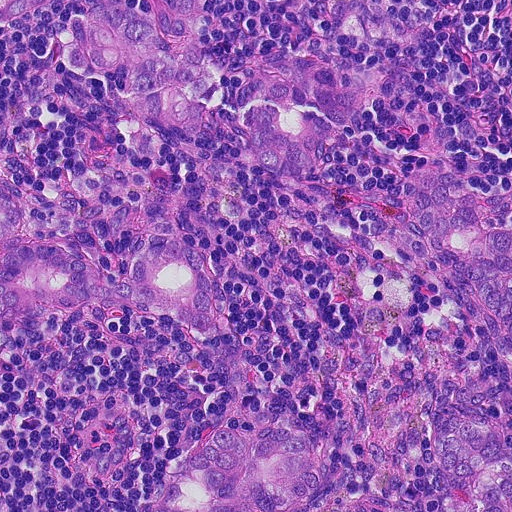
This is a crop of a whole-slide image: an H&E-stained breast-cancer sentinel lymph node section at roughly 20× magnification (the crop spans about 0.23 mm).
Six metastatic tumour regions, each outlined as a closed clockwise path in crop pixels (x, y), largest first: region 1: (96, 0), (208, 0), (210, 54), (228, 70), (271, 51), (295, 50), (389, 76), (403, 94), (360, 114), (318, 172), (296, 179), (274, 179), (255, 162), (242, 117), (252, 96), (236, 78), (216, 91), (216, 116), (206, 138), (183, 144), (160, 136), (108, 80), (61, 68), (59, 44); region 2: (0, 169), (22, 209), (26, 238), (50, 242), (111, 282), (133, 274), (143, 252), (160, 236), (183, 242), (201, 260), (217, 306), (217, 328), (194, 332), (176, 316), (130, 306), (83, 304), (36, 310), (14, 320), (12, 344), (0, 351); region 3: (249, 419), (296, 430), (308, 451), (316, 476), (304, 495), (285, 509), (141, 511), (156, 502), (202, 444), (226, 424); region 4: (450, 159), (467, 178), (491, 227), (511, 238), (511, 330), (490, 314), (477, 292), (420, 248), (408, 226), (404, 201), (408, 177), (426, 160); region 5: (468, 414), (490, 424), (510, 467), (511, 511), (447, 511), (440, 450), (446, 426); region 6: (0, 0), (46, 0), (30, 10), (0, 25).
About 25% of the image area is annotated as tumour.